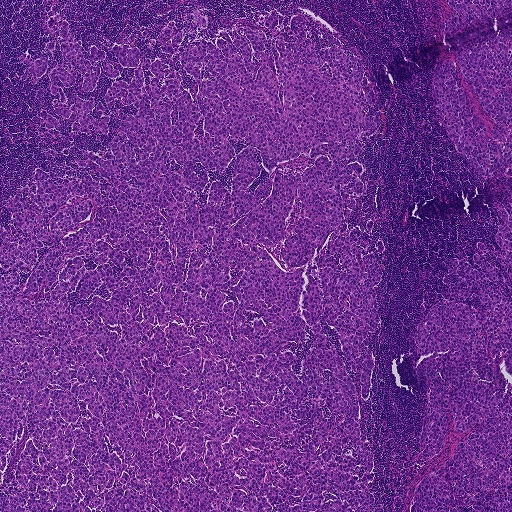
Lymph node section stained with H&E, from a whole-slide image of a breast-cancer sentinel node. Magnification about 2.5×, about 1.9 mm across the frame.
Question: Trace the edge of each tumour region in this crop, as (x, y) pixel points.
Answer: Outlines of six tumour regions, largest first (closed clockwise paths, crop pixels): region 1: (53, 14), (193, 102), (169, 21), (261, 29), (278, 85), (298, 14), (364, 67), (379, 124), (334, 230), (373, 223), (367, 397), (319, 320), (374, 511), (0, 511), (2, 201), (39, 213), (39, 168), (105, 198), (117, 187), (74, 159), (139, 153), (122, 97), (90, 113), (106, 135), (45, 126), (22, 53), (75, 70), (69, 108), (114, 80), (83, 90), (78, 63), (58, 36), (46, 46); region 2: (476, 242), (487, 247), (483, 254), (511, 288), (489, 284), (511, 301), (511, 353), (499, 366), (511, 387), (511, 511), (410, 511), (421, 479), (443, 466), (477, 422), (456, 432), (449, 401), (443, 448), (417, 464), (428, 396), (420, 366), (419, 385), (411, 364), (410, 334), (438, 302), (490, 316), (475, 296), (480, 288), (473, 284), (468, 300), (452, 298), (448, 290), (459, 283), (449, 271), (454, 257), (481, 274), (473, 259), (474, 253), (481, 257); region 3: (511, 23), (511, 182), (508, 182), (508, 177), (503, 173), (482, 177), (457, 150), (437, 112), (432, 83), (439, 60), (452, 61), (470, 104), (487, 125), (492, 125), (481, 111), (470, 83), (461, 75), (454, 51), (449, 51); region 4: (444, 0), (511, 0), (511, 13), (448, 39), (442, 30), (442, 22), (446, 18), (447, 12), (453, 11); region 5: (511, 194), (511, 267), (508, 267), (506, 272), (503, 271), (499, 262), (494, 259), (491, 253), (493, 246), (500, 250), (501, 249), (494, 239), (499, 226), (504, 223), (495, 210), (494, 210), (492, 208), (494, 205), (492, 199), (505, 198); region 6: (194, 10), (207, 19), (207, 23), (199, 31), (196, 30), (192, 24), (192, 13).
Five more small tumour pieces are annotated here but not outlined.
Tumour covers about 75% of the frame.